Question: 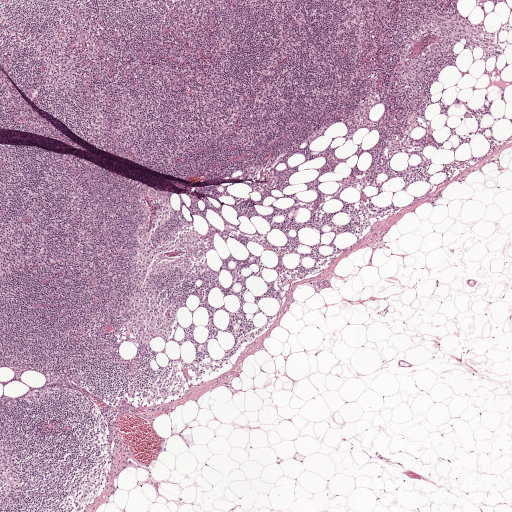
About what magnification does this crop show?

Choices:
 (A) about 2.5×
 (B) about 5×
 (C) about 20×
 (D) about 40×
 (E) about 10×

Answer: (A) about 2.5×
This is a crop of a whole-slide image: an H&E-stained breast-cancer sentinel lymph node section at roughly 2.5× magnification (the crop spans about 2.0 mm).